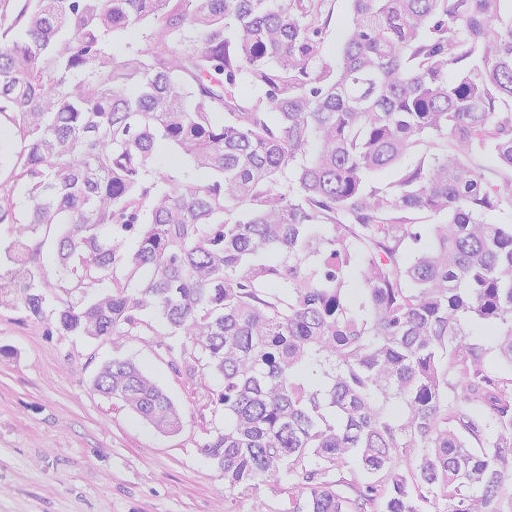
Lymph node section stained with H&E, from a whole-slide image of a breast-cancer sentinel node. Magnification about 20×, about 0.26 mm across the frame.
One metastatic tumour region; its boundary, reduced to 5 corners and listed clockwise: (0, 0), (511, 0), (511, 511), (208, 511), (0, 411).
Tumour covers about 95% of the frame.